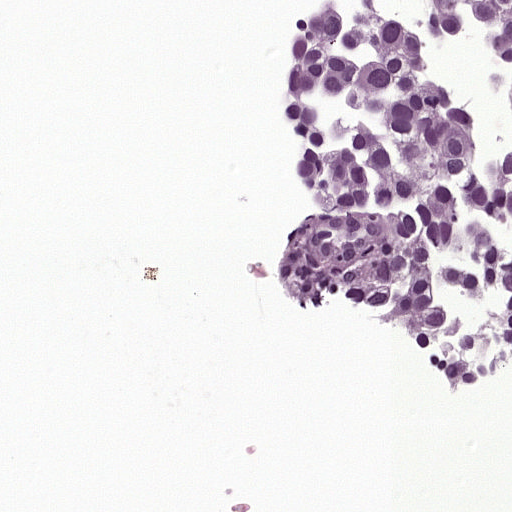
Lymph node section stained with H&E, from a whole-slide image of a breast-cancer sentinel node. Magnification about 20×, about 0.25 mm across the frame.
Question: Outline the metastatic carcinoma in this image, as closed paths of (x, y) pixel coordinates.
Answer: Metastatic tumour outline, simplified to 10 points and listed clockwise in crop pixels (x, y): (326, 0), (511, 0), (511, 382), (452, 394), (374, 322), (283, 303), (276, 248), (304, 205), (288, 174), (280, 70).
About 30% of the image area is annotated as tumour.